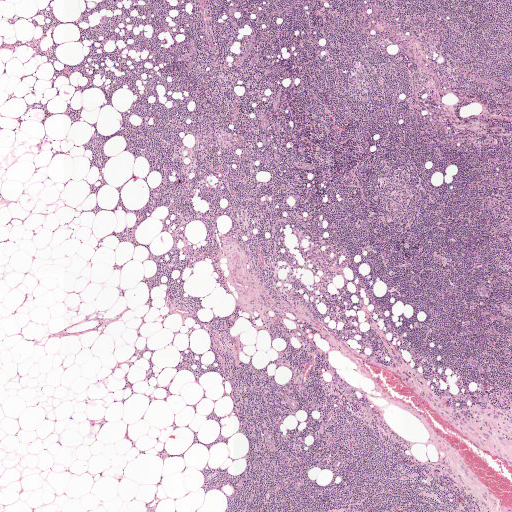
This is a crop of a whole-slide image: an H&E-stained breast-cancer sentinel lymph node section at roughly 2.5× magnification (the crop spans about 2.0 mm).